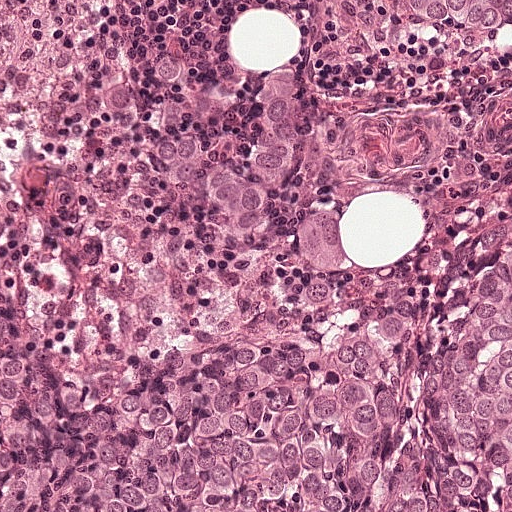
Lymph node section stained with H&E, from a whole-slide image of a breast-cancer sentinel node. Magnification about 20×, about 0.25 mm across the frame.
Boundaries of two metastatic tumour regions, simplified and listed clockwise, largest first: region 1: (295, 68), (306, 186), (373, 302), (451, 298), (464, 270), (508, 246), (511, 511), (0, 511), (0, 322), (36, 344), (68, 388), (96, 397), (179, 364), (296, 350), (315, 331), (298, 292), (182, 222), (124, 170), (134, 144), (164, 122), (195, 125), (218, 156), (278, 74); region 2: (511, 0), (511, 46), (490, 45), (464, 37), (378, 1).
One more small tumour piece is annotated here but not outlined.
About 45% of this field is tumour.